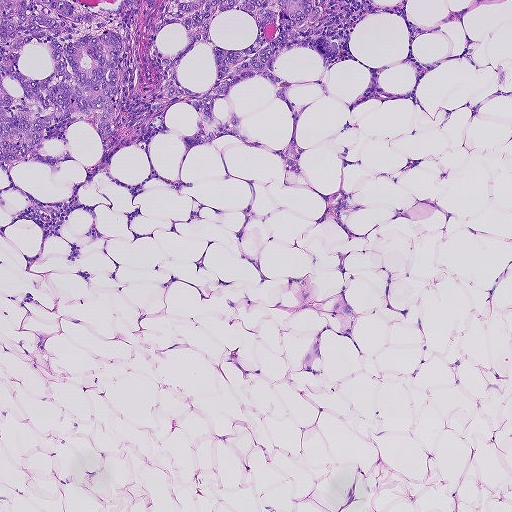
H&E-stained section of a sentinel lymph node (breast cancer), from a whole-slide image, viewed at about 5×: the field is about 0.93 mm across.
Tumour region outline (a closed clockwise path, crop pixels): (0, 0), (317, 0), (315, 32), (338, 41), (325, 67), (310, 49), (278, 54), (286, 101), (254, 76), (216, 100), (213, 115), (233, 111), (246, 143), (226, 136), (186, 152), (191, 104), (167, 107), (156, 132), (162, 91), (126, 85), (112, 136), (64, 118), (7, 172).
Tumour covers about 15% of the frame.